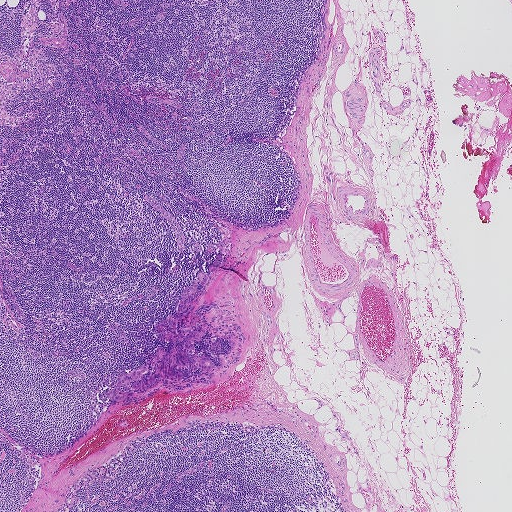
A 1.9-mm field of an H&E-stained sentinel lymph node from a breast-cancer patient (whole-slide image), shown at about 2.5×.
One metastatic tumour region; its boundary, reduced to 39 corners and listed clockwise: (198, 273), (207, 274), (208, 292), (194, 313), (200, 319), (181, 330), (184, 338), (204, 327), (205, 333), (184, 353), (215, 365), (198, 370), (174, 365), (184, 378), (151, 374), (155, 380), (134, 391), (146, 391), (141, 396), (107, 398), (104, 392), (117, 387), (118, 375), (158, 362), (152, 360), (159, 346), (166, 352), (171, 348), (177, 339), (164, 340), (166, 332), (154, 325), (163, 319), (166, 328), (173, 328), (167, 318), (191, 306), (175, 311), (183, 289).
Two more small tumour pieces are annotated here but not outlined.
The annotated tumour makes up under 5% of the crop.